A 0.5-mm field of an H&E-stained sentinel lymph node from a breast-cancer patient (whole-slide image), shown at about 10×.
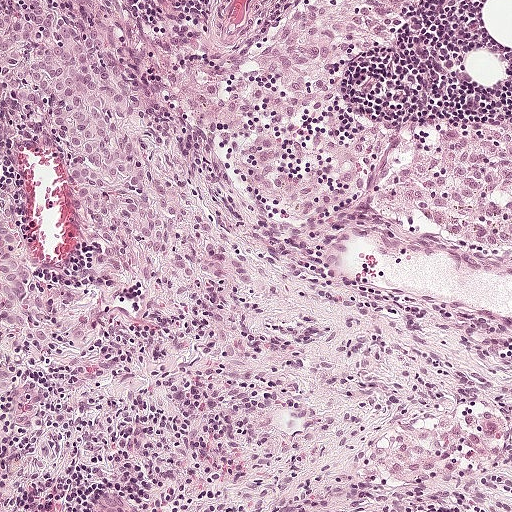
Tumour region outline (a closed clockwise path, crop pixels): (0, 0), (54, 0), (73, 20), (91, 24), (118, 45), (141, 84), (150, 137), (167, 181), (183, 200), (193, 201), (189, 222), (176, 226), (169, 258), (155, 261), (139, 248), (111, 270), (92, 262), (83, 248), (74, 156), (41, 132), (1, 82).
Tumour covers about 10% of the frame.